H&E-stained section of a sentinel lymph node (breast cancer), from a whole-slide image, viewed at about 10×: the field is about 0.5 mm across.
Question: 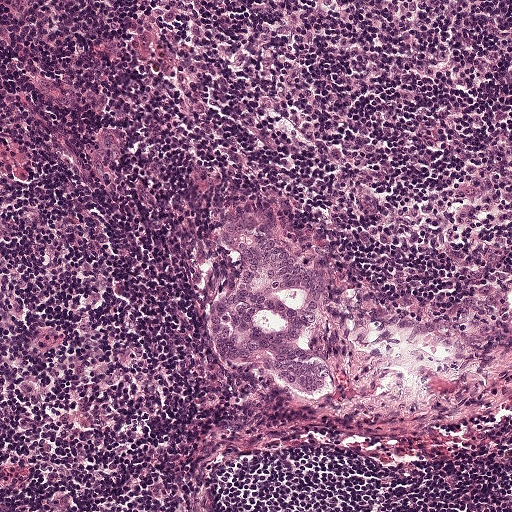
About how much of this crop is taken up by metastatic carcinoma?

Choices:
 (A) about 5% or less
 (B) about 25% to 45%
 (C) about 50% or more
 (D) none: no tumour is outlined
 (E) about 10% to 20%

Answer: (A) about 5% or less
About 5% of the field is tumour.
One metastatic tumour region; its boundary, reduced to 16 corners and listed clockwise: (222, 203), (263, 207), (322, 257), (327, 289), (303, 339), (333, 359), (337, 379), (318, 398), (301, 398), (256, 369), (227, 369), (212, 354), (209, 309), (235, 270), (233, 252), (221, 233).